Image:
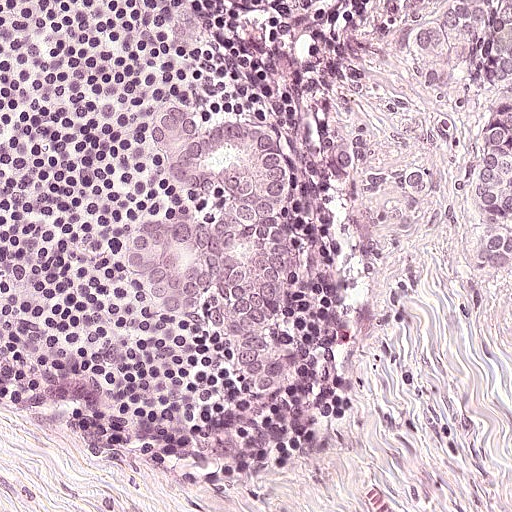
Lymph node section stained with H&E, from a whole-slide image of a breast-cancer sentinel node. Magnification about 20×, about 0.25 mm across the frame.
Question:
Is any metastatic breast cancer visible in this crop?
Answer:
Yes.
The outlined metastatic tumour's edge, as a closed clockwise path of 21 points: (511, 0), (511, 268), (464, 230), (457, 108), (392, 44), (374, 42), (356, 144), (300, 218), (313, 372), (290, 402), (274, 402), (206, 336), (137, 301), (118, 236), (132, 201), (190, 194), (146, 136), (164, 92), (332, 151), (348, 22), (296, 1).
About 25% of the image area is annotated as tumour.